Image:
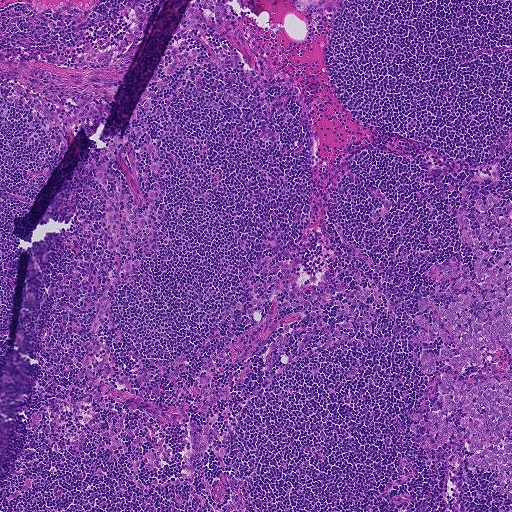
A 0.93-mm field of an H&E-stained sentinel lymph node from a breast-cancer patient (whole-slide image), shown at about 5×.
Question:
Where is the metastatic tumour in this field?
Answer:
Metastatic tumour outline, simplified to 21 points and listed clockwise in crop pixels (x, y): (460, 190), (510, 200), (511, 502), (492, 490), (492, 470), (427, 465), (408, 417), (451, 370), (417, 366), (451, 342), (411, 337), (415, 314), (432, 323), (418, 298), (442, 303), (461, 274), (434, 279), (429, 265), (457, 262), (471, 274), (454, 213).
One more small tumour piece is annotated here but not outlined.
Tumour covers about 10% of the frame.